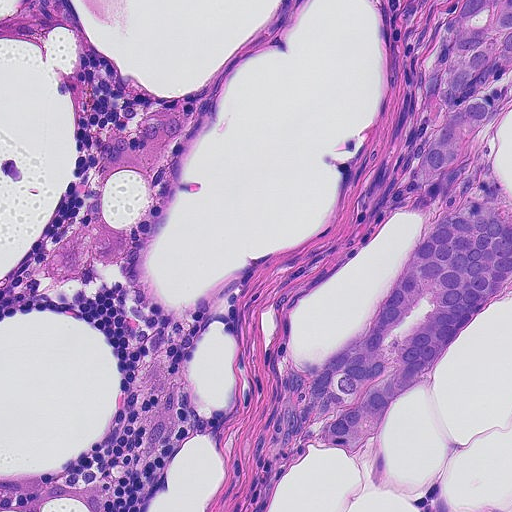
Lymph node section stained with H&E, from a whole-slide image of a breast-cancer sentinel node. Magnification about 20×, about 0.23 mm across the frame.
Metastatic tumour outline, simplified to 23 points and listed clockwise in crop pixels (x, y): (455, 0), (511, 0), (511, 284), (397, 406), (384, 430), (382, 479), (407, 490), (442, 473), (453, 500), (494, 506), (481, 511), (416, 511), (331, 449), (264, 460), (282, 346), (306, 358), (334, 356), (376, 318), (420, 244), (430, 219), (404, 204), (428, 95), (418, 70).
Tumour covers about 20% of the frame.